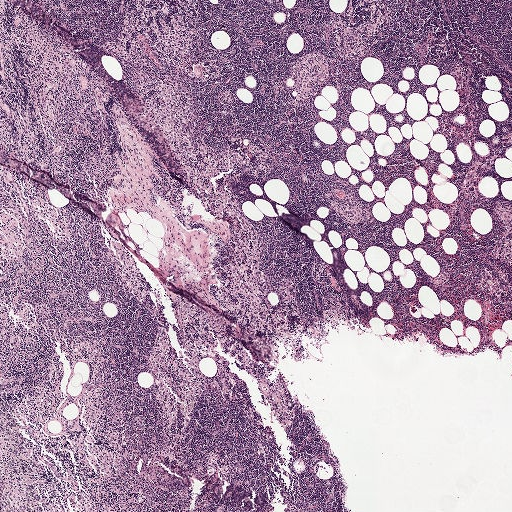
H&E-stained section of a sentinel lymph node (breast cancer), from a whole-slide image, viewed at about 2.5×: the field is about 2.0 mm across.